Question: 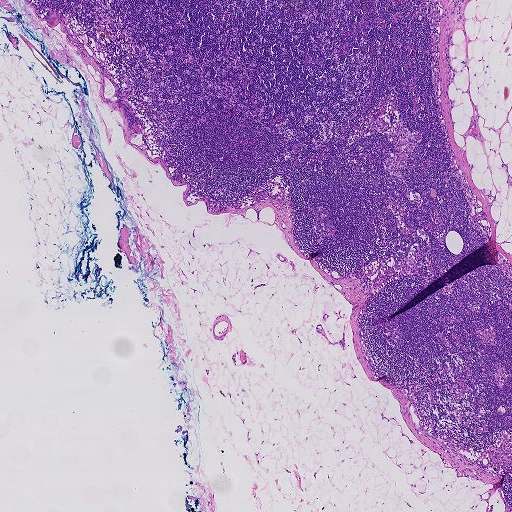
At roughly what magnification is this field shown?

Choices:
 (A) about 20×
 (B) about 5×
 (C) about 2.5×
 (D) about 10×
 (E) about 40×

Answer: (C) about 2.5×
This is a crop of a whole-slide image: an H&E-stained breast-cancer sentinel lymph node section at roughly 2.5× magnification (the crop spans about 1.9 mm).